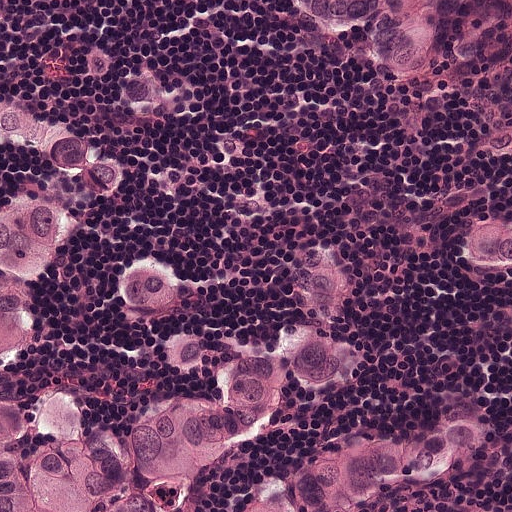
A 0.25-mm field of an H&E-stained sentinel lymph node from a breast-cancer patient (whole-slide image), shown at about 20×.
Question: Describe where the metastatic carcinoma lies in this crop.
Answer: Boundaries of four metastatic tumour regions, simplified and listed clockwise, largest first: region 1: (0, 92), (123, 150), (110, 200), (52, 232), (41, 272), (57, 384), (100, 416), (146, 413), (118, 336), (139, 238), (175, 247), (191, 329), (220, 334), (264, 311), (273, 226), (318, 213), (362, 326), (336, 436), (473, 424), (478, 500), (511, 504), (0, 511); region 2: (291, 0), (511, 0), (505, 100), (484, 127), (452, 128), (396, 84), (348, 79), (307, 43); region 3: (511, 198), (511, 272), (496, 266), (482, 266), (466, 259), (464, 254), (441, 245), (432, 236), (432, 222), (462, 209); region 4: (0, 0), (123, 0), (76, 19), (39, 19), (5, 11), (0, 7).
About 50% of the image area is annotated as tumour.